Image:
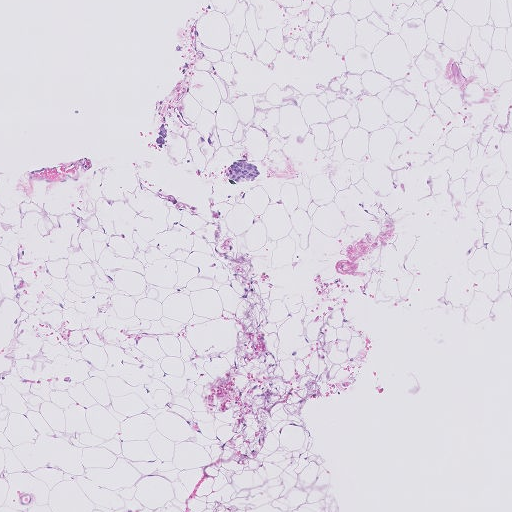
This is a crop of a whole-slide image: an H&E-stained breast-cancer sentinel lymph node section at roughly 5× magnification (the crop spans about 1.0 mm).
Question:
Show where the tumour is in this image.
Answer:
Outlines of two tumour regions, largest first (closed clockwise paths, crop pixels): region 1: (246, 154), (259, 164), (266, 179), (233, 184), (221, 174), (233, 156); region 2: (160, 115), (172, 119), (167, 151), (150, 148).
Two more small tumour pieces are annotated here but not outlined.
The annotated tumour makes up under 5% of the crop.